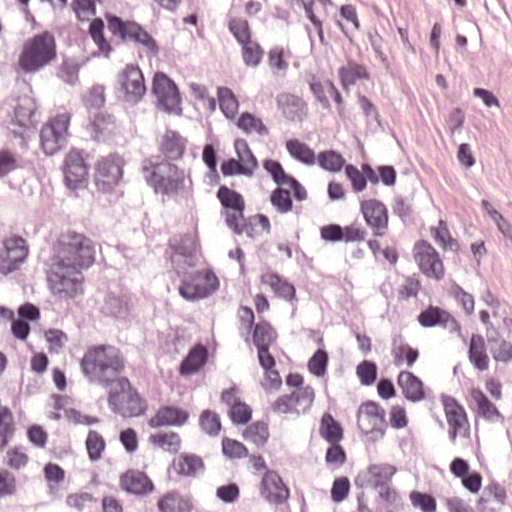
H&E-stained section of a sentinel lymph node (breast cancer), from a whole-slide image, viewed at about 40×: the field is about 0.12 mm across.
Boundaries of two metastatic tumour regions, simplified and listed clockwise, largest first: region 1: (83, 31), (230, 77), (273, 181), (281, 291), (255, 397), (172, 435), (77, 422), (9, 359), (0, 144), (21, 82); region 2: (435, 472), (506, 511), (335, 511), (334, 476).
The annotated tumour makes up about 35% of the crop.